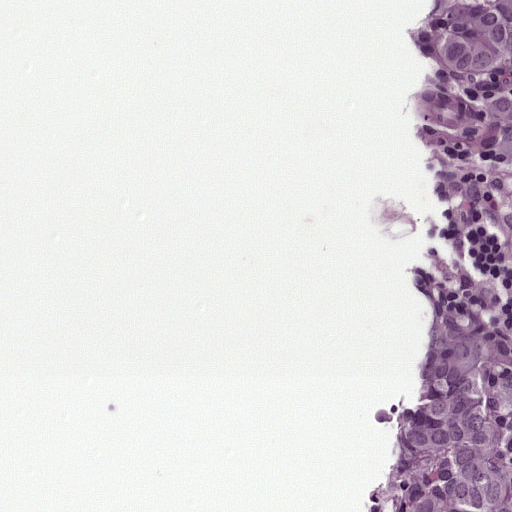
A 0.25-mm field of an H&E-stained sentinel lymph node from a breast-cancer patient (whole-slide image), shown at about 20×.
Outlines of two tumour regions, largest first (closed clockwise paths, crop pixels): region 1: (461, 328), (511, 369), (511, 511), (479, 511), (456, 504), (452, 511), (392, 511), (424, 500), (434, 486), (456, 482), (452, 458), (440, 449), (414, 451), (390, 442), (370, 425), (388, 400), (421, 398), (426, 354), (435, 330); region 2: (491, 0), (511, 0), (511, 57), (506, 56), (486, 72), (455, 73), (438, 51), (438, 20), (466, 5).
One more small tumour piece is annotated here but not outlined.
About 10% of the image area is annotated as tumour.